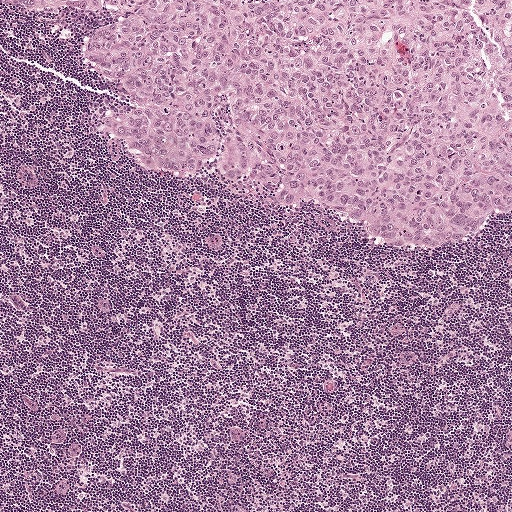
A 1-mm field of an H&E-stained sentinel lymph node from a breast-cancer patient (whole-slide image), shown at about 5×.
Metastatic tumour outline, simplified to 15 points and listed clockwise in crop pixels (x, y): (511, 0), (511, 213), (461, 247), (390, 250), (308, 212), (273, 215), (222, 175), (166, 182), (99, 122), (131, 101), (93, 78), (79, 50), (107, 18), (44, 19), (13, 1).
The annotated tumour makes up about 35% of the crop.